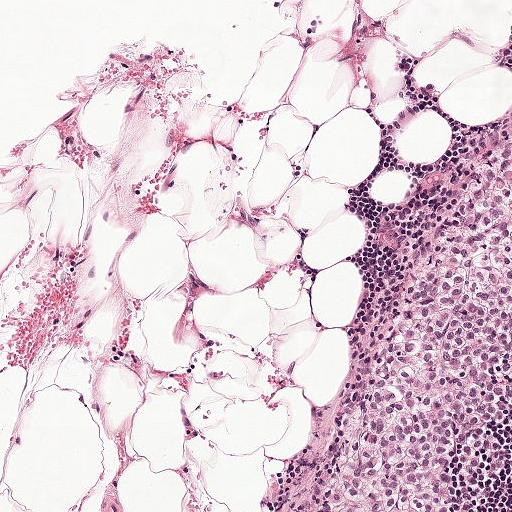
Lymph node section stained with H&E, from a whole-slide image of a breast-cancer sentinel node. Magnification about 10×, about 0.5 mm across the frame.
This field holds annotated metastatic tumour.
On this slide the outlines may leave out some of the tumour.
Tumour region outline (a closed clockwise path, crop pixels): (510, 50), (511, 511), (291, 511), (365, 382), (377, 350), (380, 291), (407, 227), (446, 175), (473, 80).
The annotated tumour makes up about 20% of the crop.